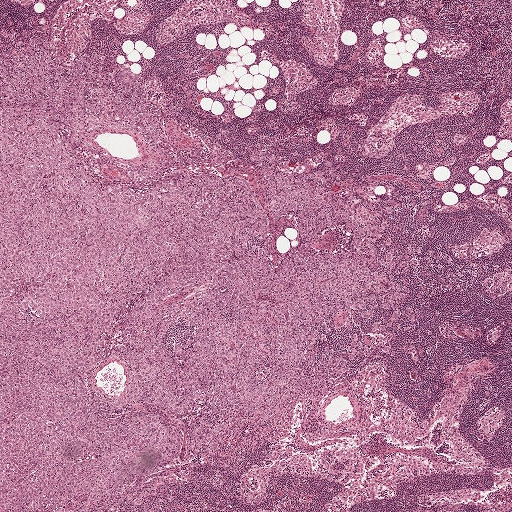
Lymph node section stained with H&E, from a whole-slide image of a breast-cancer sentinel node. Magnification about 2.5×, about 2.0 mm across the frame.
Boundaries of two metastatic tumour regions, simplified and listed clockwise, largest first: region 1: (11, 30), (139, 76), (172, 149), (248, 183), (274, 265), (297, 227), (250, 153), (331, 161), (385, 220), (372, 287), (406, 292), (383, 331), (332, 312), (303, 359), (349, 370), (264, 447), (250, 422), (192, 463), (204, 406), (153, 409), (181, 442), (135, 481), (149, 511), (0, 511); region 2: (344, 321), (349, 323), (351, 326), (350, 331), (357, 336), (357, 341), (360, 341), (362, 345), (362, 348), (359, 351), (357, 357), (352, 359), (346, 357), (350, 338), (349, 333), (342, 328).
About 45% of this field is tumour.